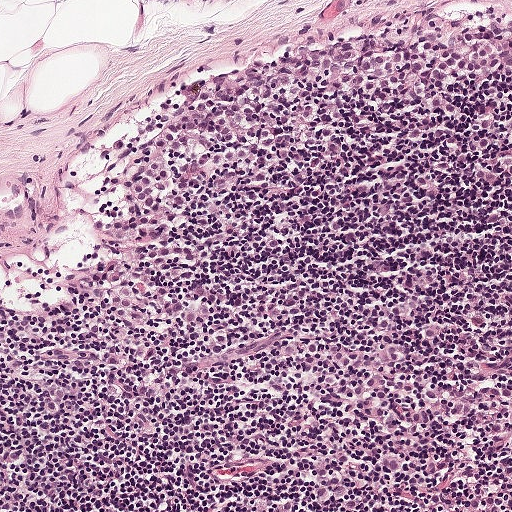
Lymph node section stained with H&E, from a whole-slide image of a breast-cancer sentinel node. Magnification about 10×, about 0.5 mm across the frame.
Outlines of two tumour regions, largest first (closed clockwise paths, crop pixels): region 1: (511, 0), (511, 111), (380, 112), (308, 127), (222, 168), (189, 204), (152, 224), (94, 224), (64, 208), (66, 177), (106, 99), (147, 69), (348, 24); region 2: (0, 300), (20, 316), (23, 324), (23, 338), (22, 340), (1, 341).
The annotated tumour makes up about 20% of the crop.